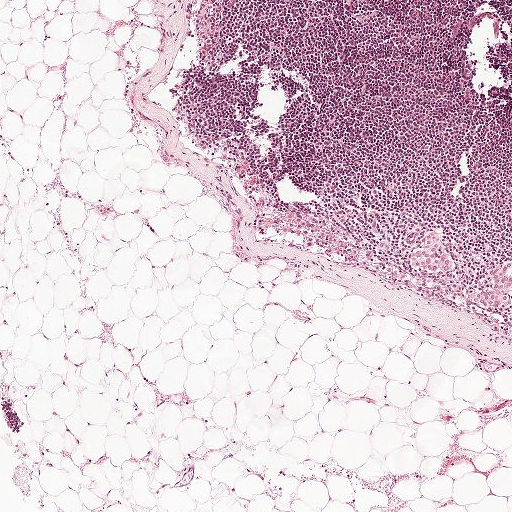
H&E-stained section of a sentinel lymph node (breast cancer), from a whole-slide image, viewed at about 5×: the field is about 1 mm across.
Outlines of two tumour regions, largest first (closed clockwise paths, crop pixels): region 1: (511, 262), (511, 292), (508, 294), (509, 302), (500, 303), (487, 309), (466, 301), (466, 290), (489, 283), (491, 267); region 2: (435, 230), (436, 235), (441, 239), (449, 261), (449, 267), (444, 272), (434, 269), (418, 270), (415, 266), (407, 262), (409, 250), (420, 245), (419, 234).
Tumour covers under 5% of the frame.